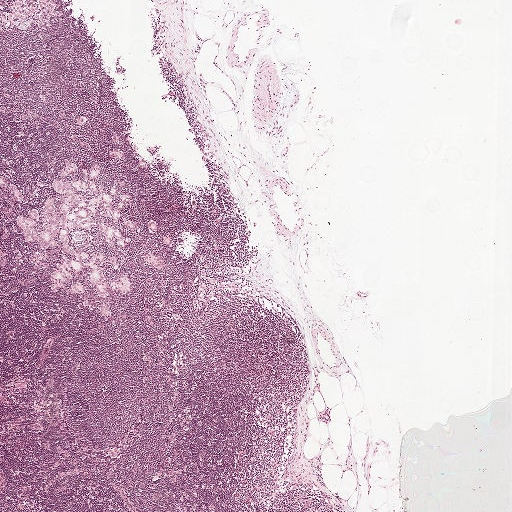
This is a crop of a whole-slide image: an H&E-stained breast-cancer sentinel lymph node section at roughly 2.5× magnification (the crop spans about 2.0 mm).
Outlines of five tumour regions, largest first (closed clockwise paths, crop pixels): region 1: (69, 161), (80, 172), (65, 177), (63, 183), (71, 183), (86, 178), (90, 166), (102, 165), (97, 184), (109, 192), (115, 185), (127, 195), (120, 213), (137, 226), (133, 231), (93, 214), (91, 220), (130, 238), (122, 249), (103, 245), (95, 227), (68, 233), (73, 248), (98, 254), (108, 289), (104, 299), (90, 288), (85, 268), (49, 291), (50, 272), (65, 258), (54, 248), (45, 269), (34, 271), (27, 262), (35, 247), (22, 243), (16, 218), (44, 210), (52, 180); region 2: (0, 174), (20, 187), (26, 195), (25, 204), (18, 202), (0, 189); region 3: (122, 274), (128, 276), (130, 287), (126, 294), (123, 294), (112, 289), (110, 283), (110, 279); region 4: (150, 252), (161, 258), (162, 261), (162, 269), (156, 269), (147, 263), (144, 260), (144, 254); region 5: (75, 282), (81, 284), (83, 285), (84, 288), (84, 292), (82, 294), (76, 293), (70, 290), (69, 289), (69, 284).
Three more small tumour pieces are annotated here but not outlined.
About 5% of this field is tumour.